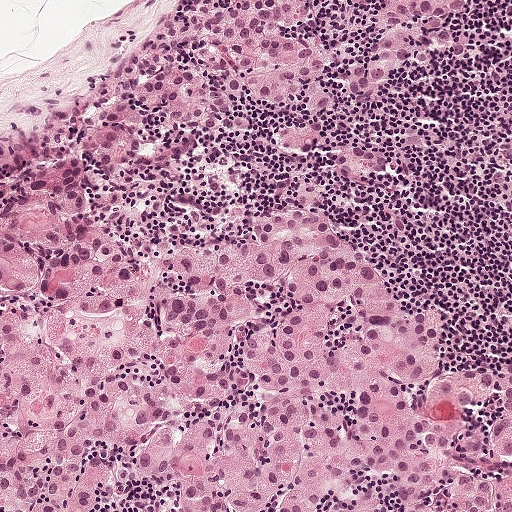
H&E-stained section of a sentinel lymph node (breast cancer), from a whole-slide image, viewed at about 10×: the field is about 0.5 mm across.
Question: Which parts of this field are metastatic tumour?
Answer: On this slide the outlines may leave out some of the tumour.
Boundaries of five metastatic tumour regions, simplified and listed clockwise, largest first: region 1: (184, 63), (212, 73), (248, 131), (176, 124), (162, 108), (146, 122), (127, 168), (88, 197), (138, 256), (248, 238), (266, 209), (306, 205), (292, 195), (314, 181), (309, 205), (407, 313), (438, 307), (433, 378), (506, 363), (511, 511), (0, 511), (0, 196); region 2: (317, 0), (316, 14), (280, 32), (287, 39), (316, 35), (319, 45), (337, 55), (319, 83), (335, 103), (313, 112), (306, 106), (310, 84), (282, 107), (251, 97), (244, 85), (236, 97), (228, 94), (222, 87), (226, 76), (236, 76), (235, 49), (214, 39), (200, 21), (230, 4); region 3: (372, 0), (468, 0), (462, 16), (445, 17), (443, 26), (467, 38), (468, 48), (462, 57), (446, 56), (436, 47), (434, 56), (426, 65), (404, 64), (381, 97), (364, 107), (351, 102), (343, 89), (345, 76), (365, 57), (368, 43), (378, 38), (374, 18), (378, 3); region 4: (368, 140), (385, 150), (390, 172), (374, 183), (355, 186), (336, 176), (331, 161), (340, 146); region 5: (320, 120), (329, 135), (314, 154), (301, 154), (286, 153), (275, 143), (272, 130), (284, 127), (302, 127), (310, 122).
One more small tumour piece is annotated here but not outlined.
The annotated tumour makes up about 60% of the crop.